Lymph node section stained with H&E, from a whole-slide image of a breast-cancer sentinel node. Magnification about 20×, about 0.25 mm across the frame.
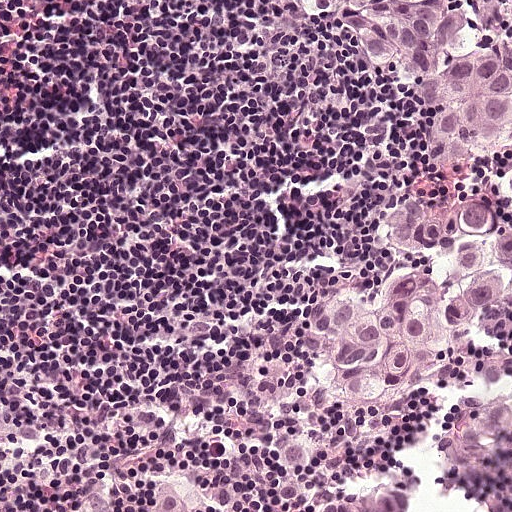
Question: Show where the tumour is in this image.
Answer: Outlines of two tumour regions, largest first (closed clockwise paths, crop pixels): region 1: (511, 174), (511, 205), (505, 216), (511, 227), (511, 271), (502, 281), (502, 296), (468, 324), (455, 348), (423, 368), (410, 395), (360, 405), (309, 360), (305, 320), (322, 299), (388, 298), (400, 274), (417, 261), (414, 248), (388, 226), (396, 205), (409, 198), (439, 210), (456, 210); region 2: (460, 0), (470, 31), (510, 67), (511, 148), (469, 175), (430, 168), (420, 152), (420, 84), (360, 64), (344, 46), (340, 28), (322, 20), (316, 8), (295, 1).
The annotated tumour makes up about 15% of the crop.